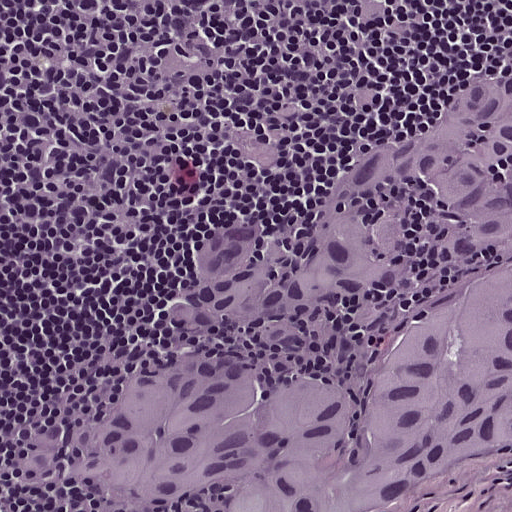
Lymph node section stained with H&E, from a whole-slide image of a breast-cancer sentinel node. Magnification about 20×, about 0.25 mm across the frame.
One metastatic tumour region; its boundary, reduced to 20 corners and listed clockwise: (511, 83), (511, 469), (430, 508), (390, 511), (207, 511), (207, 492), (171, 511), (130, 511), (29, 490), (1, 452), (35, 422), (90, 413), (152, 344), (160, 298), (212, 222), (258, 220), (258, 258), (296, 254), (342, 173), (457, 96).
Tumour covers about 50% of the frame.